Image:
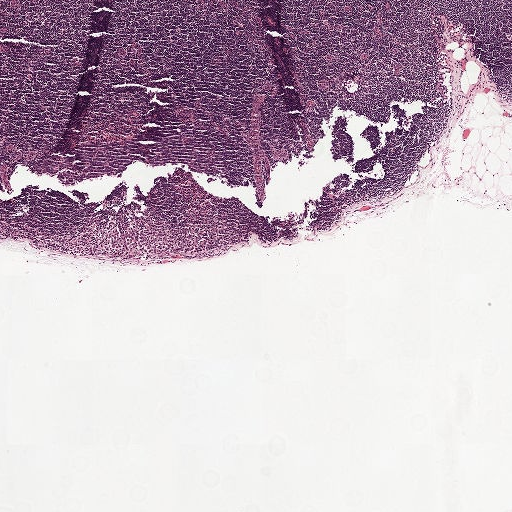
This is a crop of a whole-slide image: an H&E-stained breast-cancer sentinel lymph node section at roughly 2.5× magnification (the crop spans about 2.0 mm).
Question:
Where is the metastatic tumour in this field?
Answer:
Metastatic tumour outline, simplified to 12 points and listed clockwise in crop pixels (x, y): (118, 218), (132, 226), (155, 222), (175, 229), (189, 250), (188, 256), (173, 261), (90, 258), (61, 251), (50, 242), (50, 235), (93, 220).
Tumour covers under 5% of the frame.